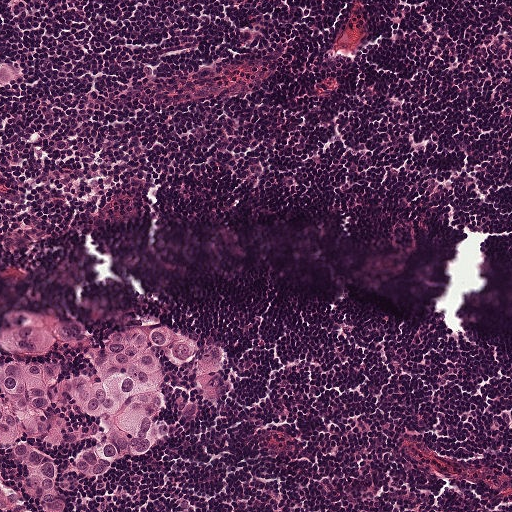
Lymph node section stained with H&E, from a whole-slide image of a breast-cancer sentinel node. Magnification about 10×, about 0.5 mm across the frame.
Two metastatic tumour regions, each outlined as a closed clockwise path in crop pixels (x, y), largest first: region 1: (0, 311), (50, 312), (98, 328), (165, 315), (217, 334), (224, 404), (204, 404), (196, 397), (194, 370), (180, 368), (159, 350), (154, 360), (174, 399), (171, 439), (144, 455), (115, 461), (100, 479), (70, 476), (70, 510), (0, 511); region 2: (0, 38), (22, 73), (22, 85), (0, 99).
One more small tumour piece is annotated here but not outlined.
About 10% of the image area is annotated as tumour.